Question: 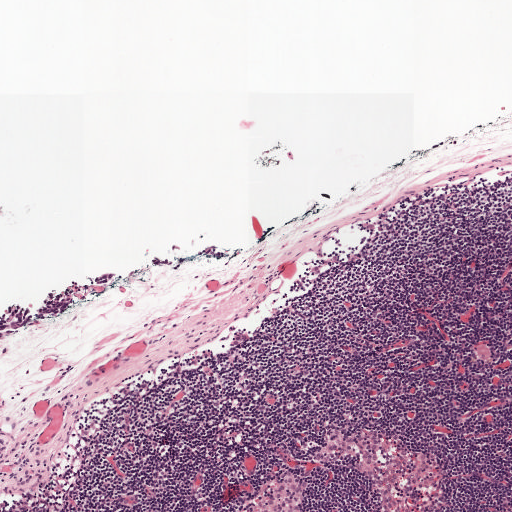
A 1-mm field of an H&E-stained sentinel lymph node from a breast-cancer patient (whole-slide image), shown at about 5×.
What fraction of the image area is metastatic tumour?

Choices:
 (A) none: no tumour is outlined
 (B) about 25% to 45%
 (C) about 50% or more
 (D) about 10% to 20%
 (E) about 5% or less

Answer: (E) about 5% or less
Boundaries of four metastatic tumour regions, simplified and listed clockwise, largest first: region 1: (59, 288), (75, 290), (69, 310), (0, 341), (0, 308); region 2: (212, 244), (223, 249), (226, 255), (218, 257), (210, 257), (196, 255), (197, 251), (209, 245); region 3: (100, 273), (119, 275), (110, 282), (99, 284), (91, 279); region 4: (153, 256), (163, 257), (175, 263), (169, 266), (162, 266), (150, 263).
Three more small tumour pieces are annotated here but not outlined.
Under 5% of the field is tumour.